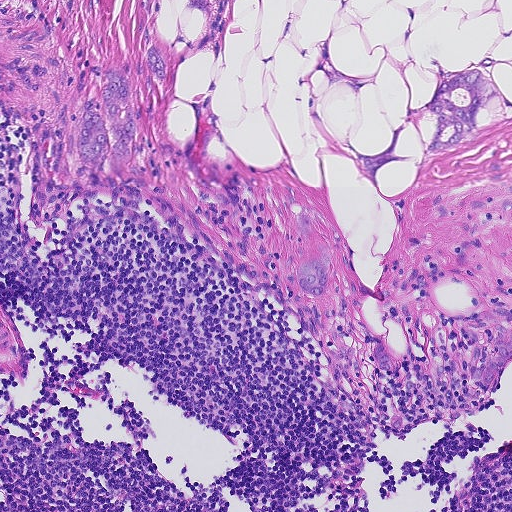
Lymph node section stained with H&E, from a whole-slide image of a breast-cancer sentinel node. Magnification about 10×, about 0.46 mm across the frame.
Outlines of four tumour regions, largest first (closed clockwise paths, crop pixels): region 1: (330, 38), (329, 55), (335, 69), (368, 83), (357, 99), (340, 84), (322, 94), (318, 109), (321, 123), (334, 139), (372, 156), (390, 146), (391, 130), (404, 121), (407, 108), (417, 110), (432, 97), (440, 70), (481, 69), (498, 92), (505, 120), (442, 152), (422, 153), (436, 120), (431, 116), (411, 124), (394, 152), (406, 158), (378, 172), (377, 186), (316, 133), (307, 108), (307, 86), (294, 82), (316, 66), (313, 46); region 2: (148, 43), (156, 44), (164, 57), (166, 70), (162, 84), (144, 74), (130, 80), (138, 129), (134, 158), (108, 155), (104, 163), (90, 167), (77, 160), (79, 108), (96, 94), (111, 70), (123, 79), (143, 65); region 3: (296, 213), (304, 214), (314, 225), (319, 238), (328, 249), (332, 263), (327, 291), (314, 299), (301, 290), (296, 276), (298, 260), (302, 246), (300, 231), (294, 218); region 4: (511, 328), (511, 358), (506, 363), (499, 376), (499, 382), (484, 384), (484, 370), (499, 343).
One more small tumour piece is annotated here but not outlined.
About 5% of the image area is annotated as tumour.